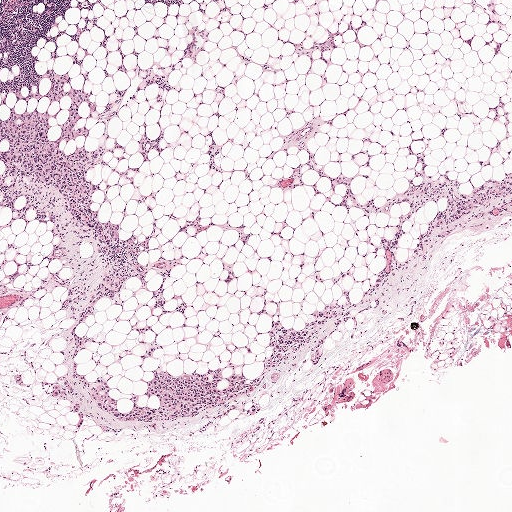
A 2.0-mm field of an H&E-stained sentinel lymph node from a breast-cancer patient (whole-slide image), shown at about 2.5×.
Question: Does this lymph node field contain metastatic tumour?
Answer: Yes.
Boundaries of eight metastatic tumour regions, simplified and listed clockwise, largest first: region 1: (361, 17), (366, 20), (366, 24), (358, 34), (358, 37), (364, 44), (365, 46), (359, 45), (354, 40), (352, 30), (343, 34), (337, 35), (336, 36), (337, 49), (334, 50), (324, 49), (327, 58), (327, 63), (324, 63), (321, 60), (310, 62), (305, 57), (296, 57), (294, 47), (283, 43), (286, 40), (293, 40), (302, 47), (308, 47), (311, 44), (325, 40), (331, 34), (342, 31), (347, 26), (348, 20), (351, 27), (356, 24); region 2: (501, 96), (509, 120), (510, 129), (511, 137), (491, 154), (488, 167), (480, 170), (478, 170), (476, 165), (484, 160), (488, 151), (495, 145), (503, 133), (502, 128), (496, 121), (489, 117), (486, 114), (487, 109), (498, 102); region 3: (200, 214), (199, 224), (200, 225), (204, 225), (211, 222), (218, 221), (223, 217), (234, 226), (240, 226), (242, 223), (244, 223), (246, 226), (245, 229), (251, 231), (251, 233), (250, 240), (246, 244), (244, 244), (239, 241), (237, 233), (232, 231), (222, 230), (217, 226), (200, 229), (196, 231), (193, 230), (190, 227), (188, 228), (184, 234), (178, 231), (177, 229), (180, 225), (195, 215); region 4: (157, 119), (159, 125), (163, 127), (165, 129), (164, 136), (159, 146), (167, 146), (162, 149), (159, 156), (156, 156), (155, 151), (150, 148), (147, 152), (148, 161), (142, 160), (141, 154), (137, 152), (138, 145), (136, 141), (142, 133), (142, 130), (142, 127), (137, 125), (144, 120), (146, 126), (146, 136), (150, 138), (154, 138), (158, 134), (158, 128), (154, 123); region 5: (144, 322), (150, 324), (157, 330), (159, 342), (163, 346), (162, 348), (155, 349), (150, 356), (145, 358), (140, 367), (138, 367), (138, 355), (143, 351), (143, 347), (136, 344), (135, 340), (150, 341), (153, 338), (153, 334), (149, 330), (138, 331), (133, 328), (145, 324); region 6: (212, 129), (213, 134), (214, 139), (219, 145), (217, 150), (214, 154), (213, 161), (216, 166), (222, 169), (222, 171), (221, 173), (217, 173), (206, 167), (208, 162), (208, 158), (207, 155), (204, 154), (204, 153), (206, 149), (206, 146), (210, 142), (208, 137), (205, 135); region 7: (226, 269), (232, 269), (236, 273), (234, 280), (227, 283), (220, 282), (220, 279); region 8: (491, 39), (501, 41), (501, 43), (499, 52), (496, 54), (494, 54), (493, 51), (493, 46), (495, 43), (493, 42), (492, 42), (489, 45), (486, 45), (484, 44), (484, 42), (486, 40), (489, 40).
One more annotated tumour region covers about 15% of the frame and lies across most of its width and height.
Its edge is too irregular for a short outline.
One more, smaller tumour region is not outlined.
About 15% of the image area is annotated as tumour.